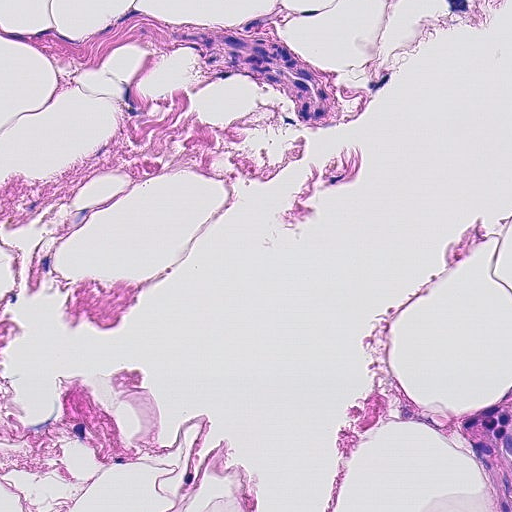
H&E-stained section of a sentinel lymph node (breast cancer), from a whole-slide image, viewed at about 20×: the field is about 0.23 mm across.
Question: Does this lymph node field contain metastatic tumour?
Answer: No: no metastatic tumour is outlined anywhere in this field.